A 0.25-mm field of an H&E-stained sentinel lymph node from a breast-cancer patient (whole-slide image), shown at about 20×.
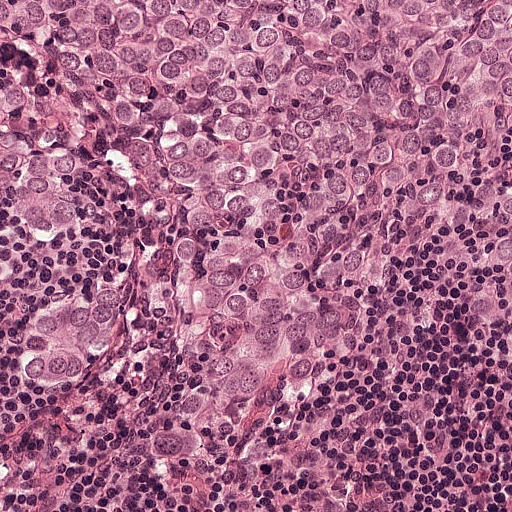
Question: Which parts of this field are metastatic tumour? Answer with the outline of each region, in pixels.
Answer: Two metastatic tumour regions, each outlined as a closed clockwise path in crop pixels (x, y), largest first: region 1: (0, 0), (511, 0), (511, 398), (503, 348), (466, 310), (461, 268), (442, 240), (405, 218), (310, 384), (254, 398), (190, 456), (160, 460), (147, 453), (146, 427), (169, 354), (171, 261), (131, 161), (111, 148), (68, 222), (42, 237), (0, 240); region 2: (84, 287), (114, 288), (120, 294), (116, 359), (92, 385), (66, 397), (40, 397), (26, 392), (0, 364), (0, 329), (58, 294).
The annotated tumour makes up about 65% of the crop.